H&E-stained section of a sentinel lymph node (breast cancer), from a whole-slide image, viewed at about 20×: the field is about 0.25 mm across.
Image:
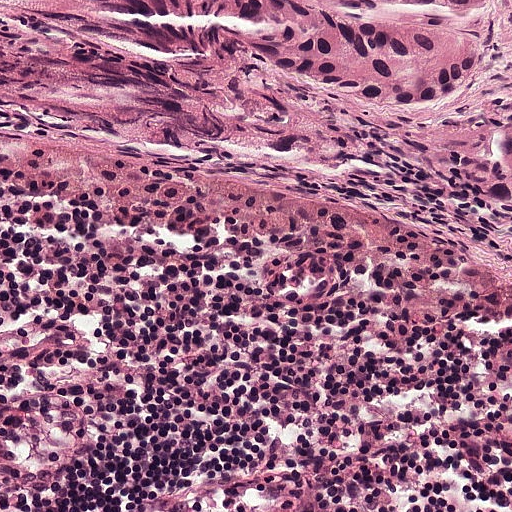
Question:
Which parts of this field are metastatic tumour? Answer with the outline of each region, in pixels.
Answer:
Tumour region outline (a closed clockwise path, crop pixels): (0, 0), (478, 0), (451, 100), (340, 142), (158, 136), (1, 108).
Tumour covers about 25% of the frame.